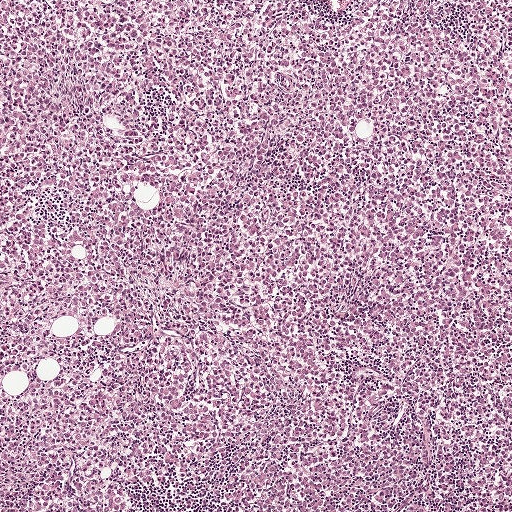
This is a crop of a whole-slide image: an H&E-stained breast-cancer sentinel lymph node section at roughly 5× magnification (the crop spans about 1 mm).
This field holds annotated metastatic tumour.
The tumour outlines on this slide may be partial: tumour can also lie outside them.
Boundaries of two metastatic tumour regions, simplified and listed clockwise, largest first: region 1: (198, 327), (233, 339), (270, 360), (273, 386), (198, 481), (128, 494), (149, 511), (0, 511), (0, 388), (39, 388), (79, 349), (144, 330); region 2: (455, 0), (511, 0), (511, 290), (454, 286), (423, 274), (358, 185), (374, 124), (364, 58), (386, 39), (458, 21).
The annotated tumour makes up about 30% of the crop.